Image:
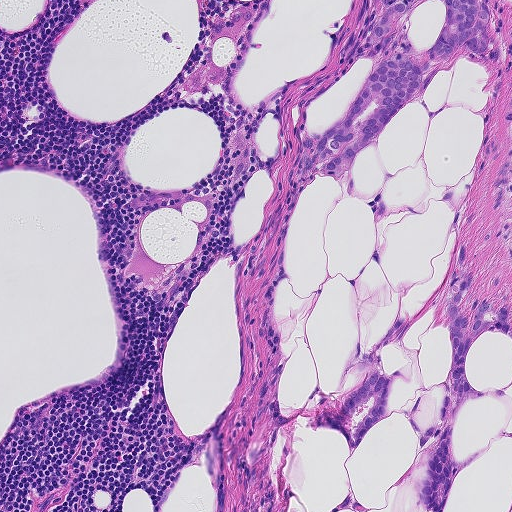
Lymph node section stained with H&E, from a whole-slide image of a breast-cancer sentinel node. Magnification about 10×, about 0.46 mm across the frame.
Question:
Outline the metastatic carcinoma in this image, as closed paths of (x, y) pixel coordinates.
Answer:
Two metastatic tumour regions, each outlined as a closed clockwise path in crop pixels (x, y), largest first: region 1: (375, 0), (511, 0), (504, 16), (506, 74), (492, 74), (470, 55), (457, 57), (432, 73), (360, 156), (353, 167), (352, 192), (364, 197), (382, 189), (388, 202), (408, 206), (374, 223), (371, 210), (326, 177), (293, 182), (302, 126), (328, 131), (365, 89), (376, 62), (363, 55); region 2: (465, 240), (470, 278), (464, 314), (486, 300), (500, 304), (511, 317), (511, 341), (488, 334), (470, 354), (468, 381), (478, 390), (506, 394), (464, 407), (450, 446), (454, 460), (467, 464), (443, 511), (424, 511), (412, 494), (420, 454), (402, 416), (376, 425), (350, 459), (343, 434), (322, 417), (364, 376), (343, 378), (355, 336), (370, 348), (398, 318), (412, 319), (380, 359), (386, 372), (410, 379), (394, 382), (393, 408), (406, 408), (448, 374), (445, 278).
The annotated tumour makes up about 10% of the crop.